Image:
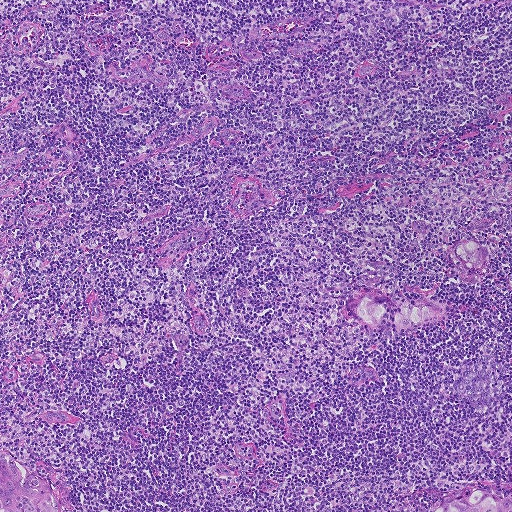
Lymph node section stained with H&E, from a whole-slide image of a breast-cancer sentinel node. Magnification about 5×, about 0.93 mm across the frame.
Question:
Which parts of this field are metastatic tumour? Answer with the outline of each region, in pixels.
Answer:
Boundaries of five metastatic tumour regions, simplified and listed clockwise, largest first: region 1: (0, 451), (10, 453), (19, 462), (24, 474), (43, 476), (52, 485), (60, 508), (60, 511), (0, 511); region 2: (474, 486), (511, 501), (511, 511), (431, 511), (439, 500), (465, 487); region 3: (366, 288), (380, 290), (387, 294), (388, 300), (386, 315), (377, 324), (370, 325), (364, 324), (350, 308), (350, 301), (354, 295); region 4: (404, 298), (411, 298), (417, 302), (424, 300), (437, 302), (443, 306), (442, 313), (437, 318), (417, 324), (405, 331), (399, 328), (394, 316); region 5: (469, 239), (478, 241), (485, 247), (487, 255), (486, 264), (478, 269), (470, 269), (462, 266), (452, 252), (454, 244).
The annotated tumour makes up about 5% of the crop.